Question: 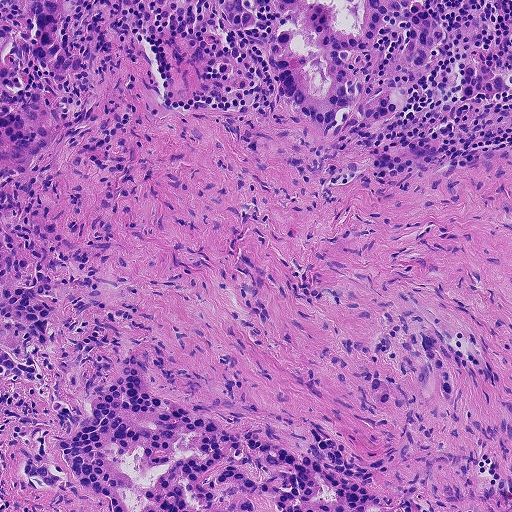
This is a crop of a whole-slide image: an H&E-stained breast-cancer sentinel lymph node section at roughly 10× magnification (the crop spans about 0.46 mm).
Estimate the proportion of this field that is metastatic tumour.

Choices:
 (A) about 25% to 45%
 (B) about 5% or less
 (C) about 50% or more
 (D) about 10% to 20%
 (E) none: no tumour is outlined

Answer: (A) about 25% to 45%
About 35% of the field is tumour.
Boundaries of four metastatic tumour regions, simplified and listed clockwise, largest first: region 1: (40, 176), (12, 221), (52, 255), (60, 353), (88, 397), (125, 362), (292, 446), (311, 428), (304, 416), (325, 422), (356, 452), (388, 451), (394, 472), (377, 480), (449, 511), (103, 511), (94, 498), (28, 487), (7, 444), (45, 398), (3, 378), (0, 403), (0, 184); region 2: (201, 0), (420, 0), (438, 10), (452, 27), (446, 47), (396, 117), (409, 124), (448, 105), (477, 48), (498, 49), (511, 38), (511, 89), (465, 112), (441, 149), (406, 170), (385, 171), (352, 140), (312, 124), (281, 95), (258, 59), (203, 24); region 3: (0, 0), (86, 0), (63, 29), (64, 45), (93, 64), (93, 79), (80, 91), (51, 87), (64, 135), (38, 160), (0, 181); region 4: (432, 326), (465, 329), (479, 339), (484, 355), (511, 366), (511, 377), (495, 372), (504, 380), (494, 382), (445, 360), (454, 386), (450, 402), (446, 402), (437, 387), (434, 370), (431, 397), (414, 395), (413, 378), (419, 362), (415, 330).